Lymph node section stained with H&E, from a whole-slide image of a breast-cancer sentinel node. Magnification about 2.5×, about 1.9 mm across the frame.
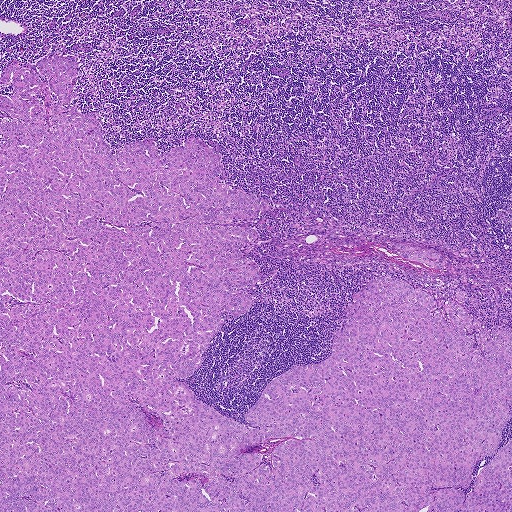
This field holds annotated metastatic tumour.
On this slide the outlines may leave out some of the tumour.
Outlines of two tumour regions, largest first (closed clockwise paths, crop pixels): region 1: (74, 57), (60, 106), (113, 154), (196, 138), (269, 203), (219, 224), (256, 231), (263, 282), (177, 378), (221, 416), (260, 429), (376, 277), (510, 328), (510, 419), (457, 488), (463, 501), (511, 437), (511, 511), (0, 511), (3, 69), (34, 68), (48, 123), (57, 97), (37, 64); region 2: (398, 241), (418, 248), (434, 249), (441, 253), (444, 260), (442, 268), (434, 268), (400, 256), (395, 250), (388, 248), (387, 244).
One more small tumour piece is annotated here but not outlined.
The annotated tumour makes up about 55% of the crop.